Lymph node section stained with H&E, from a whole-slide image of a breast-cancer sentinel node. Magnification about 40×, about 0.12 mm across the frame.
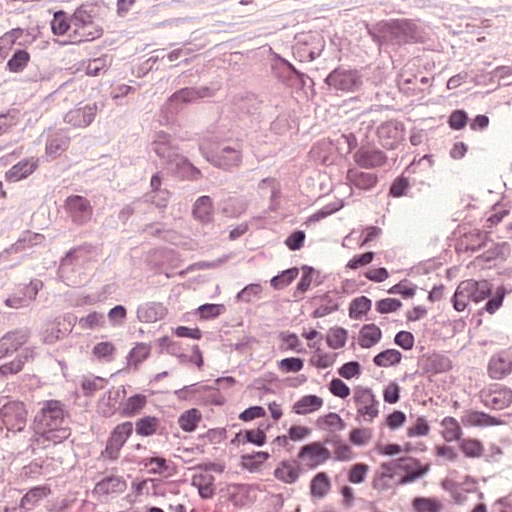
Question: Describe where the metastatic carcinoma lies in this crop.
Answer: One metastatic tumour region; its boundary, reduced to 16 corners and listed clockwise: (393, 21), (438, 32), (470, 86), (471, 116), (438, 168), (390, 207), (279, 264), (165, 302), (133, 327), (102, 377), (0, 420), (0, 308), (29, 246), (133, 177), (165, 114), (293, 41).
About 30% of this field is tumour.